Question: 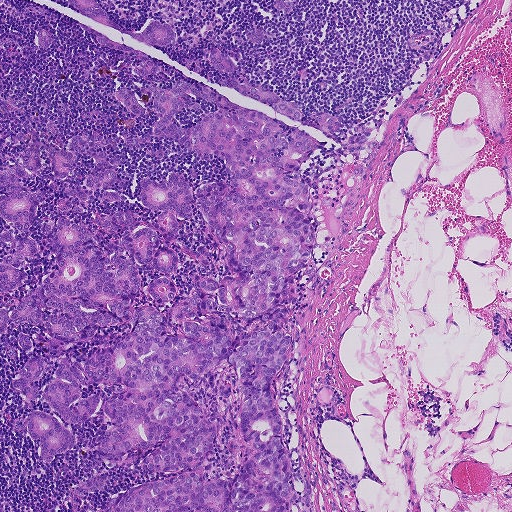
This is a crop of a whole-slide image: an H&E-stained breast-cancer sentinel lymph node section at roughly 5× magnification (the crop spans about 0.93 mm).
Estimate the proportion of this field that is metastatic tumour.

Choices:
 (A) none: no tumour is outlined
 (B) about 10% to 20%
 (C) about 50% or more
 (D) about 25% to 45%
 (E) about 5% or less

Answer: (D) about 25% to 45%
About 40% of the field is tumour.
The outlined metastatic tumour's edge, as a closed clockwise path of 40 points: (67, 0), (161, 19), (159, 66), (200, 91), (185, 60), (216, 83), (216, 48), (342, 118), (298, 166), (314, 244), (269, 383), (313, 511), (107, 511), (192, 469), (144, 467), (169, 438), (100, 460), (74, 511), (103, 407), (48, 463), (15, 431), (67, 423), (61, 354), (32, 401), (9, 380), (46, 350), (5, 350), (39, 327), (0, 337), (59, 207), (0, 294), (0, 171), (106, 134), (98, 211), (156, 227), (141, 180), (196, 202), (231, 176), (107, 94), (175, 84).